Question: 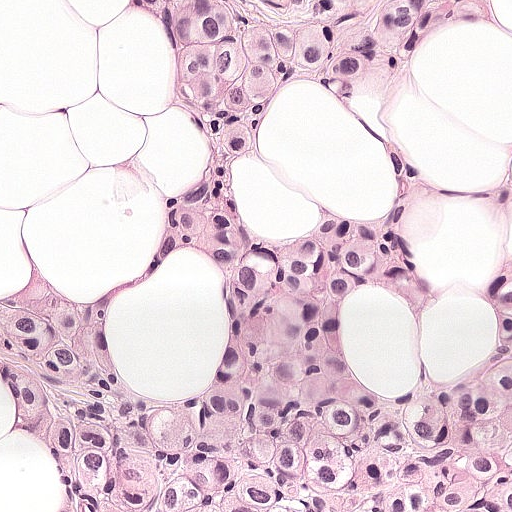
This is a crop of a whole-slide image: an H&E-stained breast-cancer sentinel lymph node section at roughly 20× magnification (the crop spans about 0.25 mm).
Estimate the proportion of this field that is metastatic tumour.

Choices:
 (A) none: no tumour is outlined
 (B) about 25% to 45%
 (C) about 10% to 20%
 (D) about 5% or less
 (E) about 50% or more

Answer: (E) about 50% or more
About 55% of the field is tumour.
One metastatic tumour region; its boundary, reduced to 23 corners and listed clockwise: (136, 0), (494, 0), (397, 80), (296, 92), (238, 207), (386, 212), (424, 312), (343, 300), (340, 365), (378, 386), (483, 354), (506, 249), (511, 511), (44, 511), (0, 270), (86, 300), (138, 383), (198, 383), (216, 326), (194, 242), (124, 266), (167, 167), (212, 166).